Question: 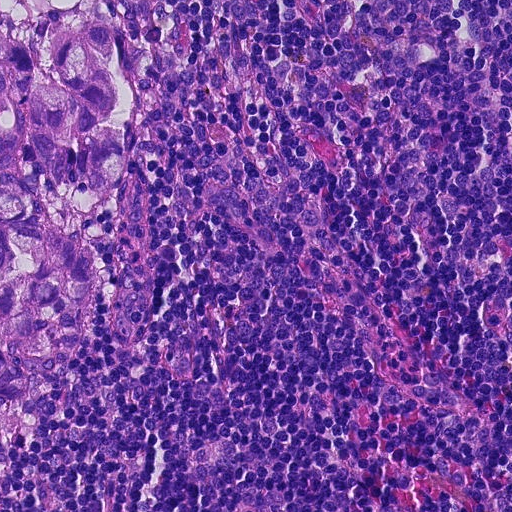
A 0.23-mm field of an H&E-stained sentinel lymph node from a breast-cancer patient (whole-slide image), shown at about 20×.
Roughly what share of this field is metastatic tumour?

Choices:
 (A) about 25% to 45%
 (B) about 50% or more
 (C) about 10% to 20%
 (D) about 5% or less
 (E) none: no tumour is outlined

Answer: (C) about 10% to 20%
About 15% of the field is tumour.
The outlined metastatic tumour's edge, as a closed clockwise path of 11 points: (0, 0), (128, 0), (118, 43), (126, 108), (120, 172), (89, 227), (97, 322), (56, 371), (26, 384), (22, 416), (0, 419).